Question: 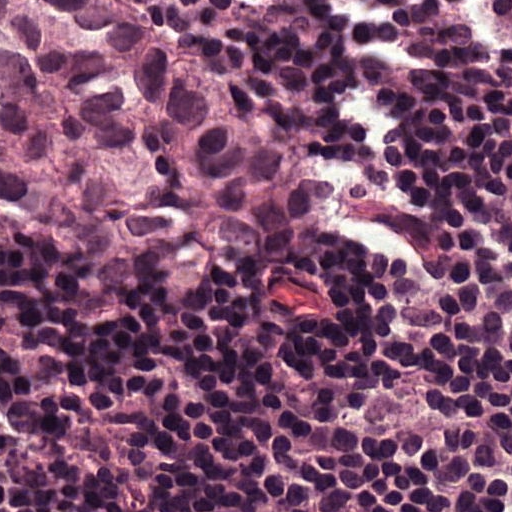
About what magnification does this crop show?

Choices:
 (A) about 5×
 (B) about 10×
 (C) about 2.5×
 (D) about 40×
 (E) about 20×

Answer: (D) about 40×
A 0.12-mm field of an H&E-stained sentinel lymph node from a breast-cancer patient (whole-slide image), shown at about 40×.
The outlined metastatic tumour's edge, as a closed clockwise path of 11 points: (0, 0), (170, 0), (278, 97), (343, 202), (343, 221), (323, 252), (270, 284), (170, 304), (123, 287), (70, 218), (5, 171).
The annotated tumour makes up about 30% of the crop.